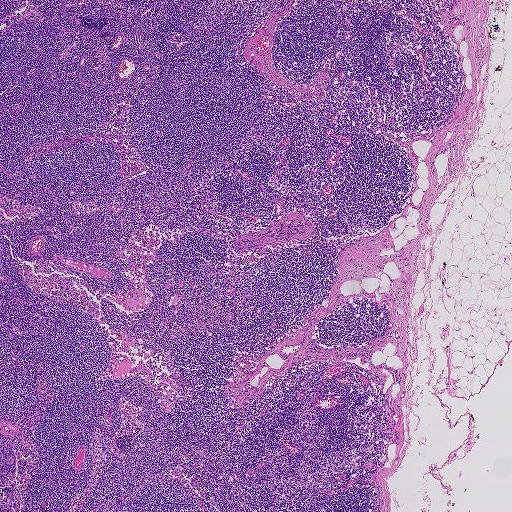
This is a crop of a whole-slide image: an H&E-stained breast-cancer sentinel lymph node section at roughly 2.5× magnification (the crop spans about 1.9 mm).
Question: Is there metastatic carcinoma in this field?
Answer: No, this field holds no outlined metastasis.